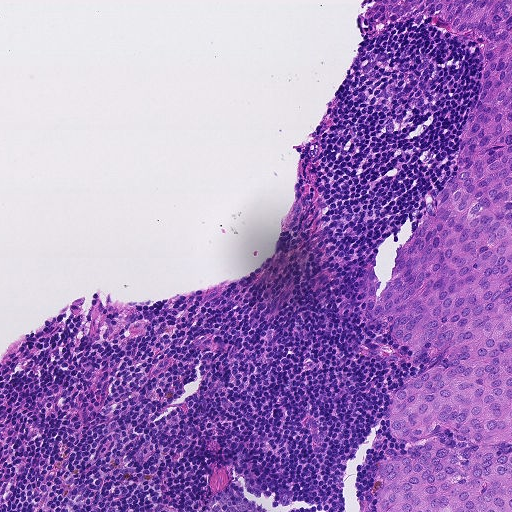
A 0.46-mm field of an H&E-stained sentinel lymph node from a breast-cancer patient (whole-slide image), shown at about 10×.
Question: Where is the metastatic tumour in this field? Give each region's outline as (x, y) pixel points.
Answer: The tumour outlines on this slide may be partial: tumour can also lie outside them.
The outlined metastatic tumour's edge, as a closed clockwise path of 22 points: (367, 0), (511, 0), (511, 511), (375, 511), (380, 466), (424, 441), (396, 437), (388, 425), (392, 395), (440, 366), (401, 348), (391, 322), (362, 321), (363, 290), (373, 264), (376, 295), (454, 171), (484, 74), (476, 46), (436, 25), (407, 21), (366, 38).
About 20% of the image area is annotated as tumour.